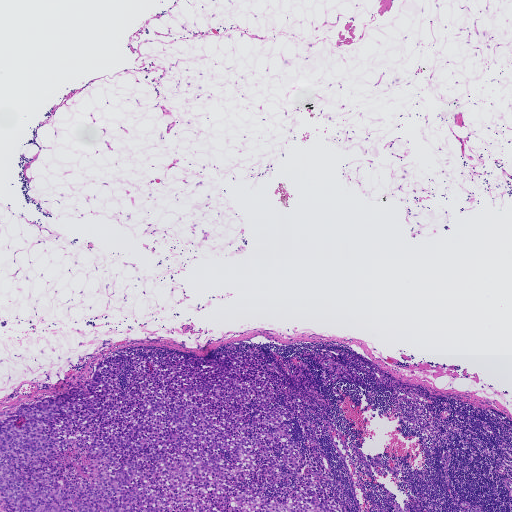
Lymph node section stained with H&E, from a whole-slide image of a breast-cancer sentinel node. Magnification about 2.5×, about 1.9 mm across the frame.
Boundaries of two metastatic tumour regions, simplified and listed clockwise, largest first: region 1: (250, 353), (272, 380), (272, 408), (292, 411), (284, 423), (306, 463), (300, 473), (282, 462), (277, 488), (262, 467), (235, 495), (284, 501), (314, 471), (343, 509), (4, 511), (0, 412), (79, 387), (110, 356), (127, 357), (123, 390), (137, 357), (163, 367), (169, 354), (204, 364); region 2: (246, 345), (253, 346), (259, 348), (264, 352), (267, 358), (264, 362), (260, 362), (257, 358), (256, 354), (248, 352), (244, 348).
About 15% of this field is tumour.